Question: 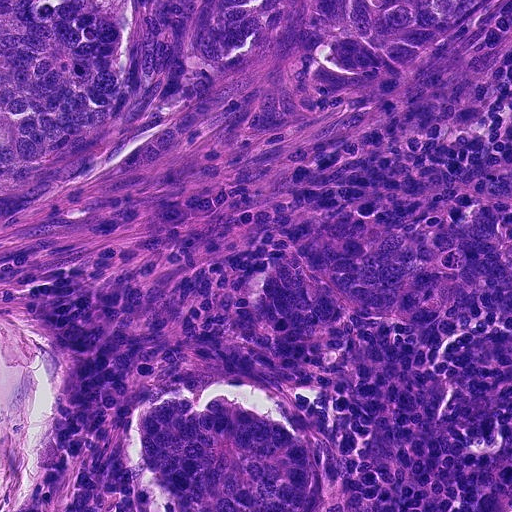
Lymph node section stained with H&E, from a whole-slide image of a breast-cancer sentinel node. Magnification about 20×, about 0.23 mm across the frame.
Roughly what share of this field is metastatic tumour?

Choices:
 (A) about 50% or more
 (B) none: no tumour is outlined
 (C) about 10% to 20%
 (D) about 25% to 45%
 (E) about 5% or less

Answer: (A) about 50% or more
About 50% of the field is tumour.
Boundaries of three metastatic tumour regions, simplified and listed clockwise, largest first: region 1: (426, 171), (508, 177), (511, 369), (440, 366), (423, 342), (383, 330), (350, 352), (310, 402), (342, 424), (346, 505), (167, 511), (135, 480), (120, 434), (142, 397), (182, 380), (223, 380), (210, 341), (288, 224); region 2: (0, 0), (481, 0), (354, 75), (0, 228); region 3: (28, 476), (65, 493), (73, 511), (2, 511).